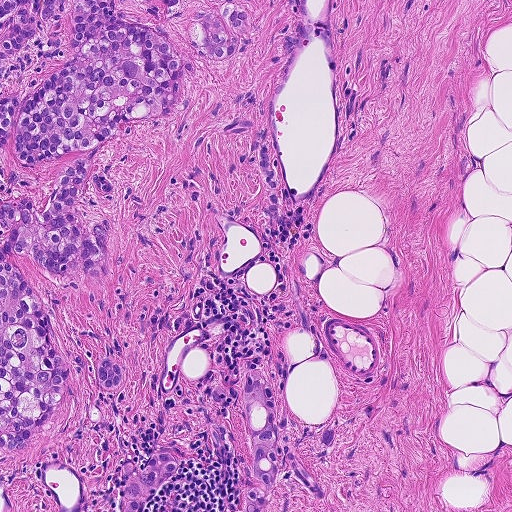
H&E-stained section of a sentinel lymph node (breast cancer), from a whole-slide image, viewed at about 10×: the field is about 0.46 mm across.
Metastatic tumour is annotated in this field.
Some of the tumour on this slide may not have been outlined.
Outlines of five tumour regions, largest first (closed clockwise paths, crop pixels): region 1: (0, 0), (241, 0), (255, 28), (231, 56), (195, 55), (172, 30), (186, 60), (176, 114), (123, 131), (90, 170), (109, 176), (117, 195), (99, 195), (89, 180), (84, 192), (88, 223), (114, 214), (112, 288), (57, 286), (13, 256), (50, 307), (70, 380), (37, 446), (0, 453); region 2: (251, 365), (262, 367), (271, 386), (276, 418), (285, 414), (292, 443), (315, 482), (323, 489), (323, 500), (308, 495), (288, 468), (278, 448), (276, 478), (259, 511), (240, 511), (242, 496), (252, 476), (251, 440), (242, 408), (245, 375); region 3: (168, 450), (178, 454), (178, 466), (142, 511), (119, 511), (123, 480), (122, 465), (128, 461), (134, 466), (132, 476), (143, 469), (157, 452); region 4: (52, 459), (63, 461), (72, 466), (81, 488), (81, 511), (54, 511), (55, 505), (52, 494), (38, 474), (41, 463); region 5: (218, 421), (226, 428), (235, 449), (232, 460), (222, 461), (214, 453), (206, 433), (209, 422).
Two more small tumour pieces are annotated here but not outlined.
About 25% of the image area is annotated as tumour.